This is a crop of a whole-slide image: an H&E-stained breast-cancer sentinel lymph node section at roughly 5× magnification (the crop spans about 1 mm).
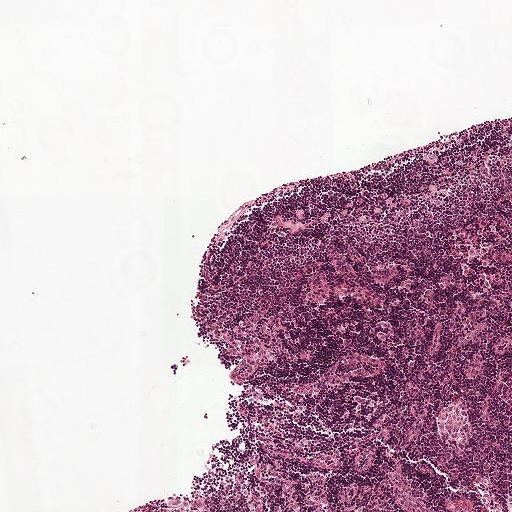
Question: Is any metastatic breast cancer visible in this crop?
Answer: No. No metastatic tumour is outlined in this field.